Image:
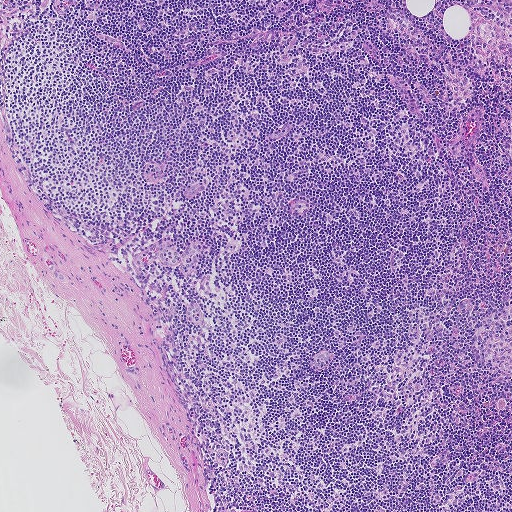
Lymph node section stained with H&E, from a whole-slide image of a breast-cancer sentinel node. Magnification about 5×, about 0.93 mm across the frame.
Question:
Does this lymph node field contain metastatic tumour?
Answer:
No: no metastatic tumour is outlined anywhere in this field.